H&E-stained section of a sentinel lymph node (breast cancer), from a whole-slide image, viewed at about 10×: the field is about 0.5 mm across.
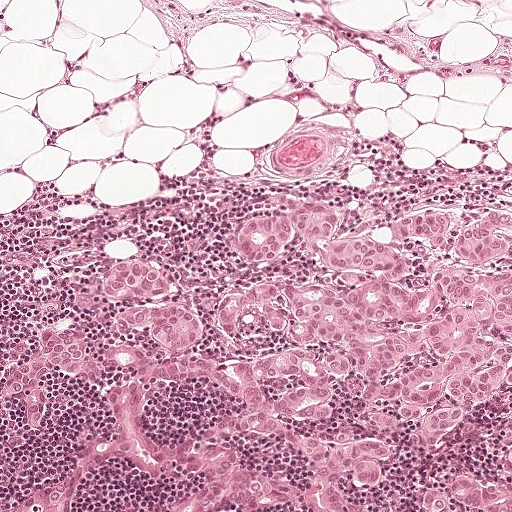
Metastatic tumour is annotated in this field.
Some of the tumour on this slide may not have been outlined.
Tumour region outline (a closed clockwise path, crop pixels): (315, 202), (339, 209), (342, 239), (374, 240), (400, 253), (407, 271), (397, 292), (469, 267), (511, 273), (511, 392), (491, 392), (454, 426), (430, 433), (381, 402), (357, 410), (356, 376), (337, 386), (334, 420), (306, 424), (156, 376), (166, 355), (248, 358), (291, 342), (264, 327), (258, 306), (229, 334), (216, 312), (224, 295), (248, 279), (320, 271), (319, 255), (291, 234), (266, 258), (246, 256), (237, 245), (250, 220).
About 15% of the image area is annotated as tumour.